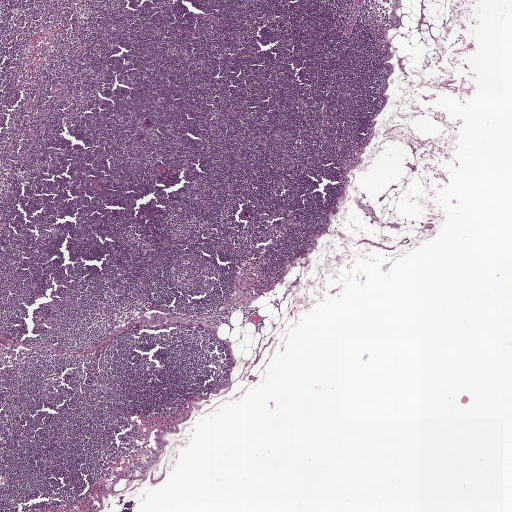
Lymph node section stained with H&E, from a whole-slide image of a breast-cancer sentinel node. Magnification about 2.5×, about 2.0 mm across the frame.
Metastatic tumour outline, simplified to 18 points and listed clockwise in crop pixels (x, y): (157, 312), (165, 314), (170, 313), (174, 314), (175, 316), (174, 319), (169, 320), (166, 323), (162, 324), (152, 325), (146, 325), (137, 323), (138, 322), (143, 315), (145, 315), (150, 318), (150, 314), (151, 313).
Under 5% of the image area is annotated as tumour.